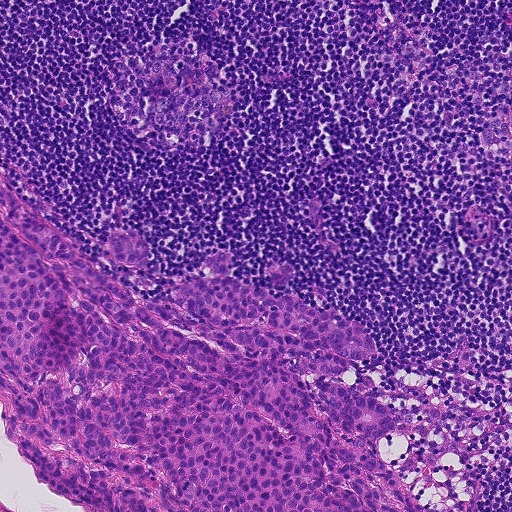
This is a crop of a whole-slide image: an H&E-stained breast-cancer sentinel lymph node section at roughly 10× magnification (the crop spans about 0.46 mm).
Question: Trace the edge of each tumour region in this crop, as (x, y) pixel points.
Answer: Metastatic tumour outline, simplified to 24 points and listed clockwise in crop pixels (x, y): (0, 170), (106, 272), (121, 229), (141, 234), (146, 269), (108, 274), (137, 300), (212, 275), (206, 253), (225, 247), (226, 276), (269, 292), (270, 268), (290, 263), (276, 294), (368, 328), (370, 363), (351, 362), (400, 424), (378, 451), (428, 510), (87, 511), (46, 491), (0, 428).
Tumour covers about 35% of the frame.